A 0.93-mm field of an H&E-stained sentinel lymph node from a breast-cancer patient (whole-slide image), shown at about 5×.
Image:
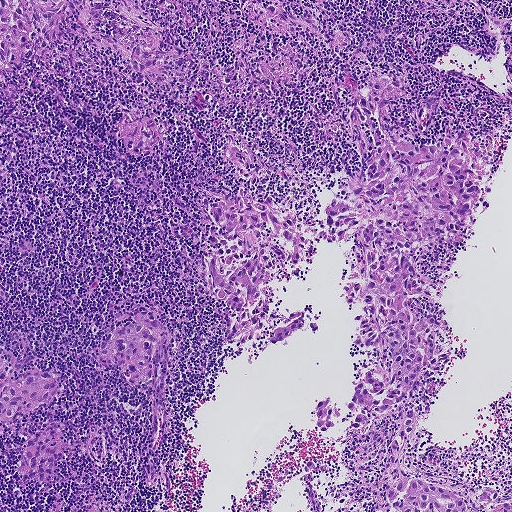
Question:
Does this lymph node field contain metastatic tumour?
Answer:
Yes.
The eight largest tumour regions' boundaries, simplified and listed clockwise, largest first: region 1: (370, 79), (404, 79), (390, 128), (463, 139), (482, 189), (464, 238), (418, 250), (428, 288), (405, 304), (413, 326), (438, 321), (404, 466), (465, 510), (394, 511), (403, 402), (318, 430), (316, 406), (345, 408), (380, 361), (352, 341), (354, 242), (297, 224), (301, 264), (258, 285), (262, 322), (299, 311), (316, 332), (275, 344), (225, 343), (237, 314), (209, 279), (227, 242), (209, 209), (236, 194), (328, 231), (377, 146), (349, 118); region 2: (0, 0), (136, 0), (142, 18), (154, 22), (176, 46), (183, 55), (184, 65), (179, 81), (165, 86), (157, 84), (154, 77), (130, 73), (117, 53), (79, 39), (68, 28), (58, 48), (36, 38), (18, 72), (0, 78); region 3: (282, 0), (297, 16), (326, 32), (328, 28), (338, 29), (350, 47), (337, 53), (300, 31), (287, 40), (301, 55), (302, 77), (287, 90), (267, 84), (271, 114), (236, 107), (220, 94), (216, 82), (218, 72), (235, 58), (237, 38), (257, 32), (244, 2); region 4: (139, 311), (153, 314), (170, 330), (170, 338), (162, 390), (164, 406), (156, 436), (150, 424), (150, 377), (138, 387), (130, 384), (114, 360), (103, 364), (97, 360), (102, 338), (120, 324), (136, 322), (134, 316); region 5: (0, 358), (20, 362), (21, 366), (11, 380), (15, 380), (29, 373), (43, 372), (51, 374), (57, 378), (56, 394), (45, 404), (0, 427); region 6: (52, 424), (58, 428), (68, 449), (58, 461), (54, 476), (50, 482), (43, 482), (29, 476), (22, 478), (16, 473), (24, 443), (29, 437); region 7: (126, 114), (151, 118), (164, 129), (166, 138), (163, 145), (148, 155), (139, 157), (131, 155), (124, 149), (116, 132), (120, 120); region 8: (226, 129), (242, 136), (252, 151), (267, 160), (270, 168), (267, 175), (254, 186), (247, 186), (249, 179), (238, 177), (223, 156), (229, 142).
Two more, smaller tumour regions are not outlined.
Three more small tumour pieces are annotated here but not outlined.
The annotated tumour makes up about 25% of the crop.